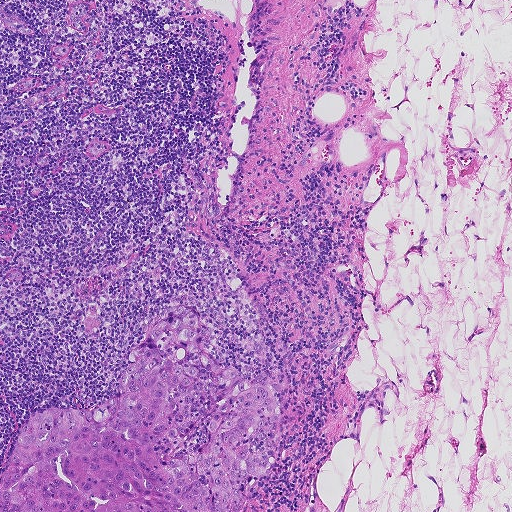
A 0.93-mm field of an H&E-stained sentinel lymph node from a breast-cancer patient (whole-slide image), shown at about 5×.
The outlined metastatic tumour's edge, as a closed clockwise path of 14 points: (186, 305), (205, 351), (253, 387), (272, 391), (281, 410), (273, 460), (241, 511), (0, 511), (0, 479), (27, 419), (45, 408), (107, 402), (133, 348), (168, 312).
About 15% of the image area is annotated as tumour.